Question: 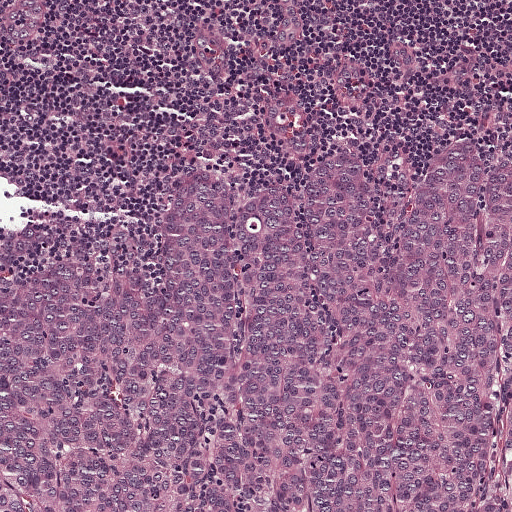
H&E-stained section of a sentinel lymph node (breast cancer), from a whole-slide image, viewed at about 10×: the field is about 0.5 mm across.
Estimate the proportion of this field that is metastatic tumour.

Choices:
 (A) about 50% or more
 (B) about 25% to 45%
 (C) about 10% to 20%
 (D) about 5% or less
 (E) none: no tumour is outlined

Answer: (A) about 50% or more
About 65% of the field is tumour.
Tumour region outline (a closed clockwise path, crop pixels): (453, 132), (496, 141), (511, 156), (511, 511), (0, 511), (0, 231), (52, 221), (124, 257), (186, 170), (224, 166), (248, 193), (288, 184), (353, 145), (372, 161), (390, 212).